Question: 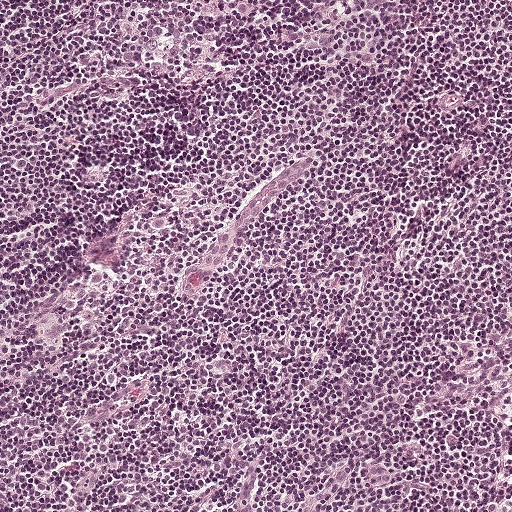
Which magnification is this H&E lymph node field most likely shown at?

Choices:
 (A) about 20×
 (B) about 2.5×
 (C) about 10×
 (D) about 5×
 (E) about 40×

Answer: (C) about 10×
A 0.5-mm field of an H&E-stained sentinel lymph node from a breast-cancer patient (whole-slide image), shown at about 10×.